Lymph node section stained with H&E, from a whole-slide image of a breast-cancer sentinel node. Magnification about 40×, about 0.12 mm across the frame.
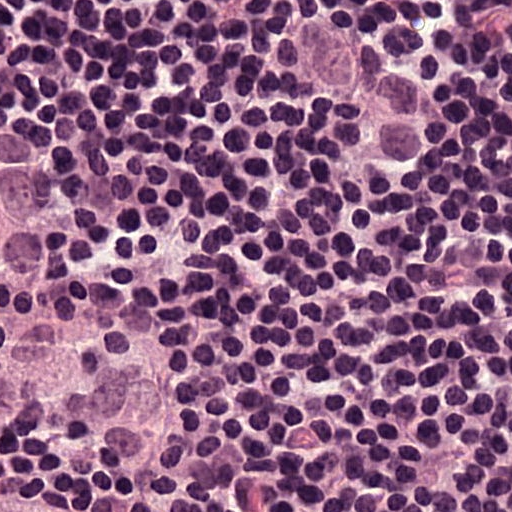
This field holds annotated metastatic tumour.
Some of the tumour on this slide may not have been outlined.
Boundaries of two metastatic tumour regions, simplified and listed clockwise, largest first: region 1: (0, 120), (40, 126), (74, 222), (54, 273), (61, 314), (132, 318), (177, 370), (176, 446), (162, 471), (176, 511), (0, 511); region 2: (350, 16), (427, 75), (446, 139), (386, 173), (347, 148), (354, 106), (322, 96), (285, 43), (309, 20).
About 20% of the image area is annotated as tumour.